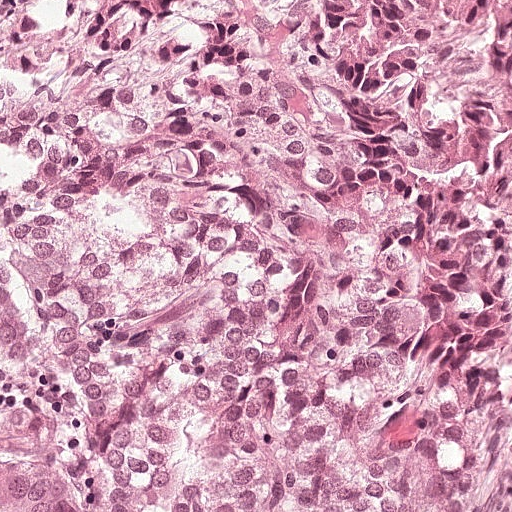
H&E-stained section of a sentinel lymph node (breast cancer), from a whole-slide image, viewed at about 20×: the field is about 0.25 mm across.